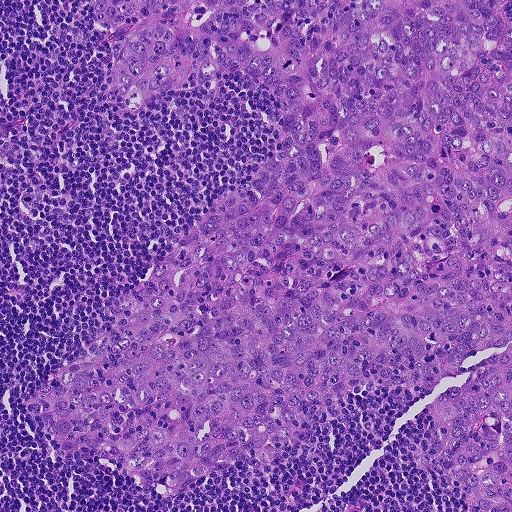
H&E-stained section of a sentinel lymph node (breast cancer), from a whole-slide image, viewed at about 10×: the field is about 0.46 mm across.
Tumour region outline (a closed clockwise path, crop pixels): (511, 0), (511, 511), (471, 511), (412, 459), (431, 442), (432, 417), (402, 379), (355, 394), (286, 465), (214, 476), (178, 502), (62, 463), (18, 404), (80, 356), (113, 297), (262, 165), (283, 120), (258, 80), (235, 72), (146, 108), (100, 96), (123, 35), (95, 29), (90, 10).
About 65% of the image area is annotated as tumour.